H&E-stained section of a sentinel lymph node (breast cancer), from a whole-slide image, viewed at about 5×: the field is about 1.0 mm across.
Question: 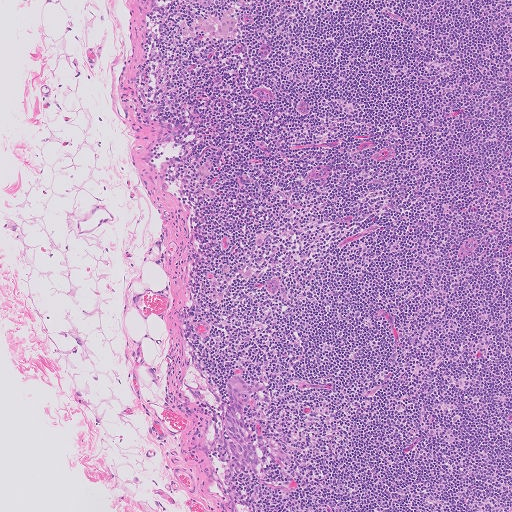
Roughly what share of this field is metastatic tumour?

Choices:
 (A) about 50% or more
 (B) about 10% to 20%
 (C) about 25% to 45%
 (D) none: no tumour is outlined
 (E) about 5% or less

Answer: (E) about 5% or less
Under 5% of the field is tumour.
The outlined metastatic tumour's edge, as a closed clockwise path of 12 points: (238, 373), (250, 382), (254, 389), (255, 398), (247, 412), (259, 458), (254, 473), (246, 475), (231, 470), (221, 448), (222, 424), (230, 375).